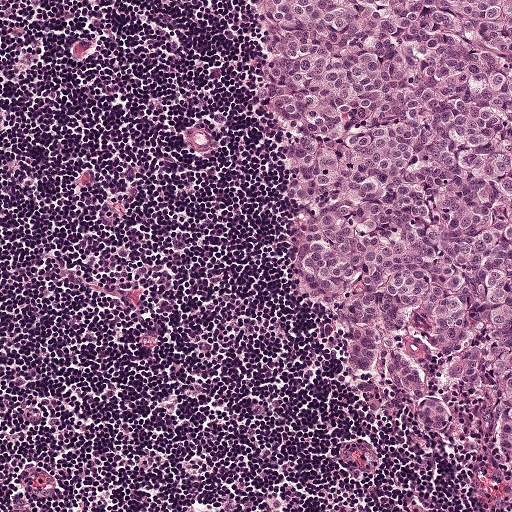
This is a crop of a whole-slide image: an H&E-stained breast-cancer sentinel lymph node section at roughly 10× magnification (the crop spans about 0.5 mm).
Question: Is there metastatic carcinoma in this field?
Answer: Yes.
The outlined metastatic tumour's edge, as a closed clockwise path of 5 points: (250, 0), (511, 0), (511, 478), (362, 392), (299, 296).
About 35% of this field is tumour.